Image:
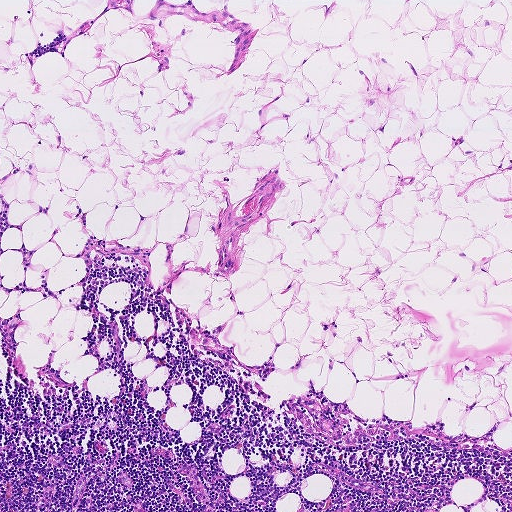
A 0.93-mm field of an H&E-stained sentinel lymph node from a breast-cancer patient (whole-slide image), shown at about 5×.
Question:
Is there metastatic carcinoma in this field?
Answer:
No. No metastatic tumour is outlined in this field.

Image:
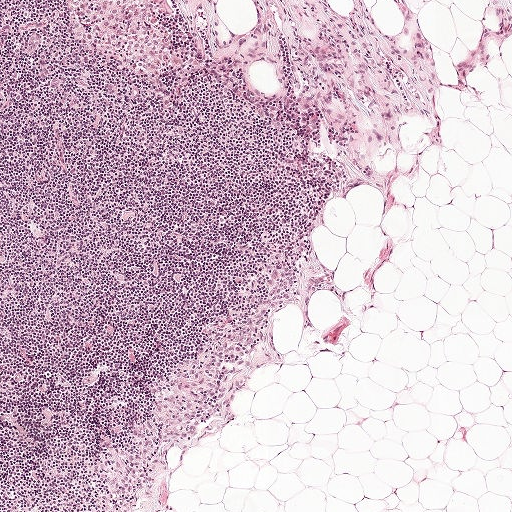
This is a crop of a whole-slide image: an H&E-stained breast-cancer sentinel lymph node section at roughly 5× magnification (the crop spans about 1 mm).
Question:
Is there metastatic carcinoma in this field?
Answer:
No. No metastatic tumour is outlined in this field.

Image:
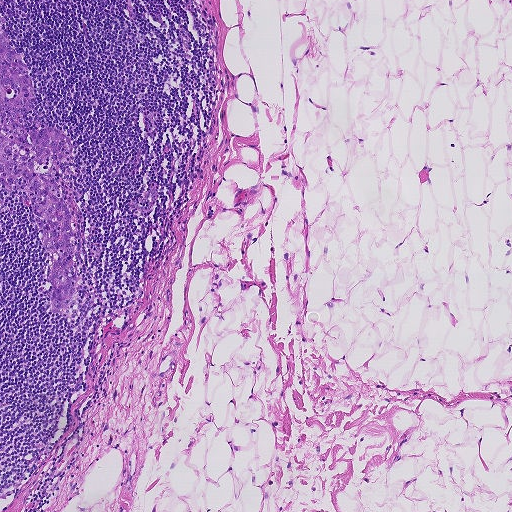
A 0.93-mm field of an H&E-stained sentinel lymph node from a breast-cancer patient (whole-slide image), shown at about 5×.
Question:
Is there metastatic carcinoma in this field?
Answer:
Yes.
The outlined metastatic tumour's edge, as a closed clockwise path of 22 points: (0, 23), (22, 54), (34, 89), (35, 101), (26, 110), (14, 112), (15, 125), (26, 131), (50, 126), (72, 138), (60, 172), (81, 217), (82, 242), (74, 304), (65, 312), (49, 310), (44, 292), (51, 257), (38, 236), (34, 212), (28, 201), (0, 182).
About 5% of this field is tumour.

Image:
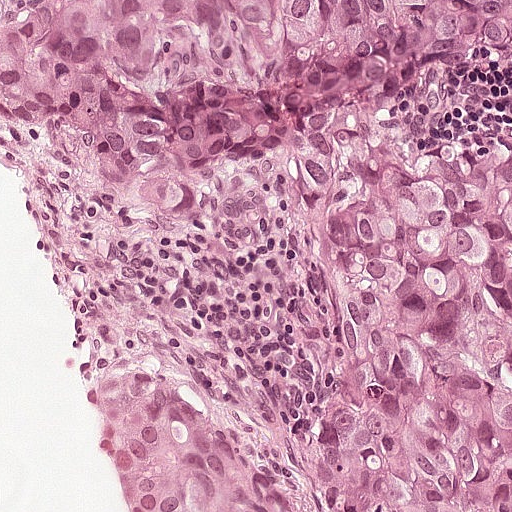
H&E-stained section of a sentinel lymph node (breast cancer), from a whole-slide image, viewed at about 20×: the field is about 0.25 mm across.
Question:
Is there metastatic carcinoma in this field?
Answer:
Yes.
Tumour region outline (a closed clockwise path, crop pixels): (0, 0), (511, 0), (511, 511), (130, 511), (73, 357), (131, 346), (268, 420), (297, 411), (320, 298), (292, 161), (92, 160), (34, 140), (4, 114).
The annotated tumour makes up about 70% of the crop.